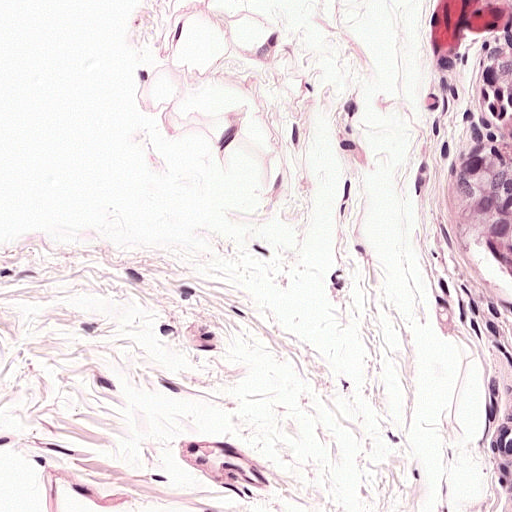
Lymph node section stained with H&E, from a whole-slide image of a breast-cancer sentinel node. Magnification about 20×, about 0.25 mm across the frame.
The outlined metastatic tumour's edge, as a closed clockwise path of 8 points: (486, 130), (511, 137), (511, 283), (465, 246), (447, 222), (435, 196), (440, 165), (458, 140).
About 5% of this field is tumour.